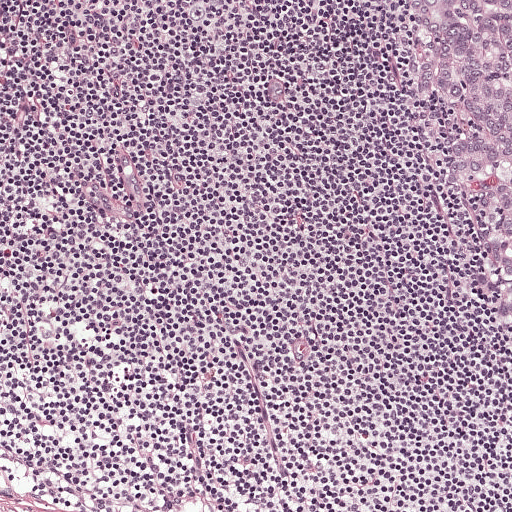
H&E-stained section of a sentinel lymph node (breast cancer), from a whole-slide image, viewed at about 10×: the field is about 0.5 mm across.
Metastatic tumour outline, simplified to 6 points and listed clockwise in crop pixels (x, y): (392, 0), (511, 0), (511, 378), (501, 326), (403, 92), (391, 51).
Tumour covers about 10% of the frame.